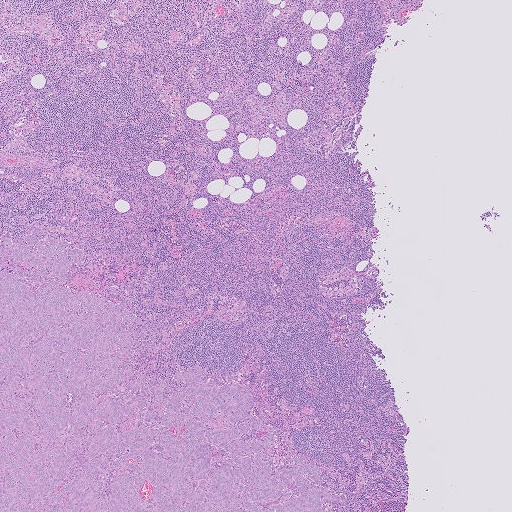
A 2.0-mm field of an H&E-stained sentinel lymph node from a breast-cancer patient (whole-slide image), shown at about 2.5×.
Tumour region outline (a closed clockwise path, crop pixels): (60, 225), (88, 255), (73, 279), (78, 288), (119, 291), (156, 331), (136, 350), (138, 370), (168, 379), (167, 395), (181, 386), (174, 374), (182, 369), (233, 375), (278, 430), (273, 466), (305, 454), (357, 510), (0, 511), (0, 237), (21, 244).
About 20% of this field is tumour.